Question: 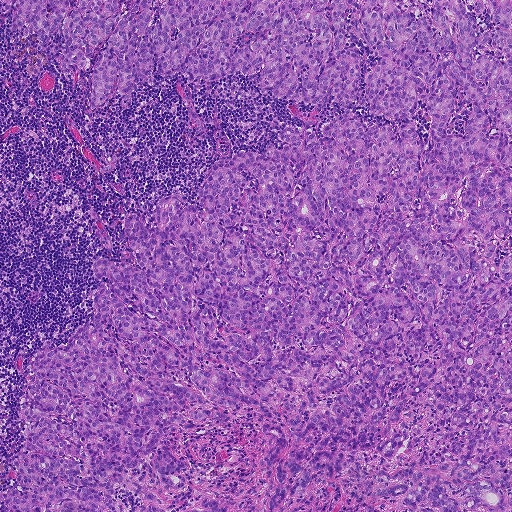
H&E-stained section of a sentinel lymph node (breast cancer), from a whole-slide image, viewed at about 5×: the field is about 0.93 mm across.
Roughly what share of this field is metastatic tumour?

Choices:
 (A) about 5% or less
 (B) about 25% to 45%
 (C) about 10% to 20%
 (D) about 50% or more
 (E) none: no tumour is outlined

Answer: (D) about 50% or more
About 80% of the field is tumour.
Metastatic tumour outline, simplified to 22 points and listed clockwise in crop pixels (x, y): (511, 0), (511, 511), (0, 511), (29, 359), (90, 317), (94, 255), (138, 266), (129, 213), (149, 229), (172, 193), (199, 209), (212, 164), (342, 110), (266, 97), (260, 72), (179, 71), (88, 110), (96, 54), (67, 82), (60, 30), (30, 50), (0, 8).